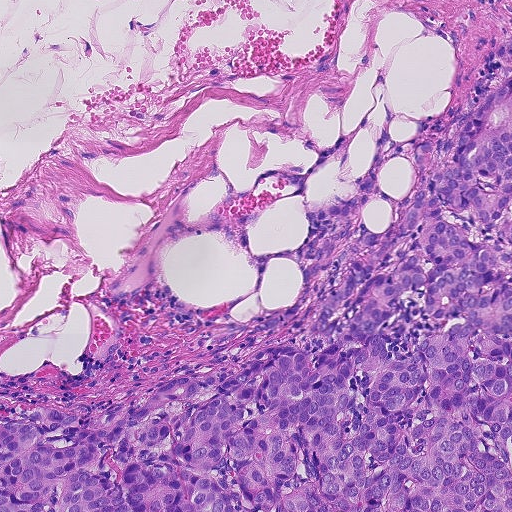
H&E-stained section of a sentinel lymph node (breast cancer), from a whole-slide image, viewed at about 10×: the field is about 0.46 mm across.
Question: Does this lymph node field contain metastatic tumour?
Answer: Yes.
The outlined metastatic tumour's edge, as a closed clockwise path of 22 points: (511, 37), (511, 511), (0, 511), (0, 415), (136, 400), (180, 374), (216, 378), (260, 348), (337, 341), (304, 338), (348, 260), (317, 276), (293, 317), (247, 333), (297, 288), (304, 205), (352, 196), (387, 121), (411, 138), (419, 123), (450, 116), (495, 70).
The annotated tumour makes up about 45% of the crop.